This is a crop of a whole-slide image: an H&E-stained breast-cancer sentinel lymph node section at roughly 20× magnification (the crop spans about 0.25 mm).
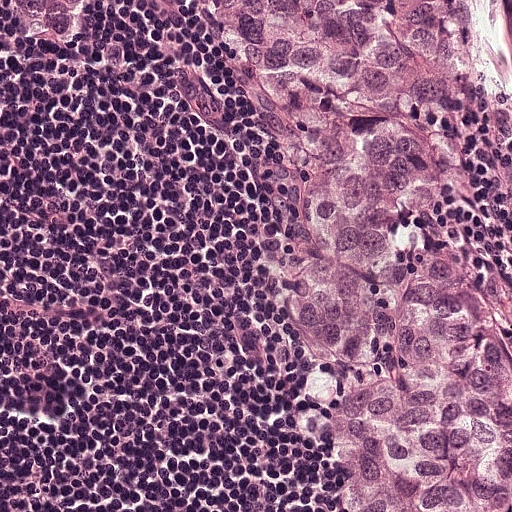
One metastatic tumour region; its boundary, reduced to 8 corners and listed clockwise: (0, 0), (511, 0), (511, 511), (216, 511), (186, 268), (153, 187), (32, 117), (2, 73).
About 75% of this field is tumour.